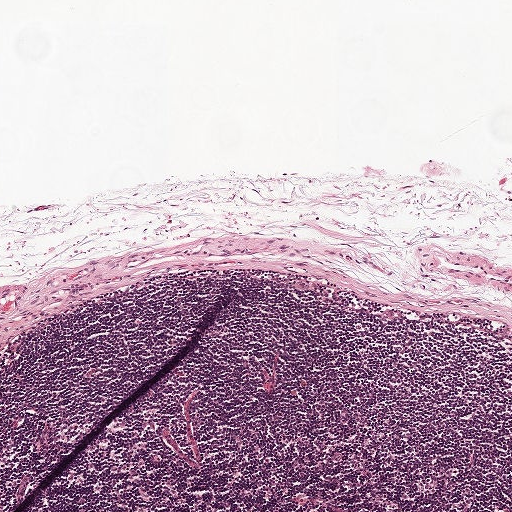
Lymph node section stained with H&E, from a whole-slide image of a breast-cancer sentinel node. Magnification about 5×, about 1 mm across the frame.